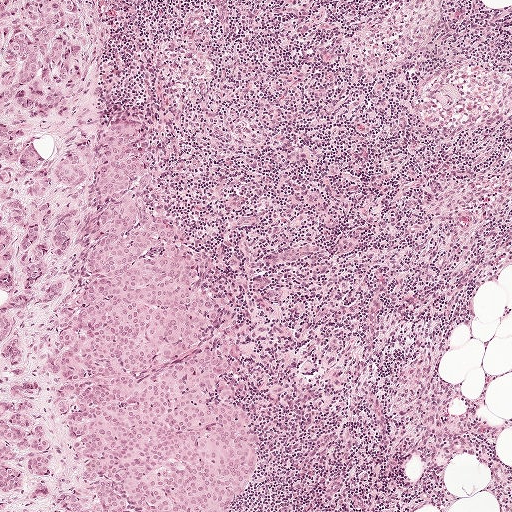
Lymph node section stained with H&E, from a whole-slide image of a breast-cancer sentinel node. Magnification about 5×, about 1 mm across the frame.
Tumour region outline (a closed clockwise path, crop pixels): (0, 0), (94, 0), (116, 44), (114, 103), (157, 126), (172, 219), (211, 255), (209, 288), (239, 315), (233, 374), (258, 418), (259, 449), (255, 483), (234, 511), (0, 511).
The annotated tumour makes up about 40% of the crop.